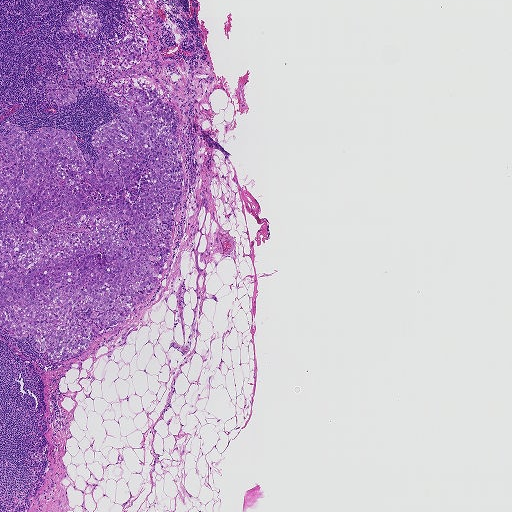
A 1.9-mm field of an H&E-stained sentinel lymph node from a breast-cancer patient (whole-slide image), shown at about 2.5×.
Question: Trace the edge of each tumour region in this crop, as (x, y) pixel points.
Answer: Boundaries of two metastatic tumour regions, simplified and listed clockwise, largest first: region 1: (124, 0), (150, 0), (156, 19), (148, 50), (122, 73), (156, 83), (181, 122), (170, 256), (146, 304), (85, 351), (52, 362), (0, 326), (0, 127), (71, 130), (95, 172), (91, 138), (121, 119), (117, 100), (82, 82), (58, 106), (45, 83), (63, 84), (65, 53), (149, 37); region 2: (81, 6), (89, 6), (95, 10), (99, 24), (95, 38), (90, 39), (79, 32), (74, 33), (64, 27), (67, 24), (67, 14), (72, 11), (76, 11).
The annotated tumour makes up about 15% of the crop.